Image:
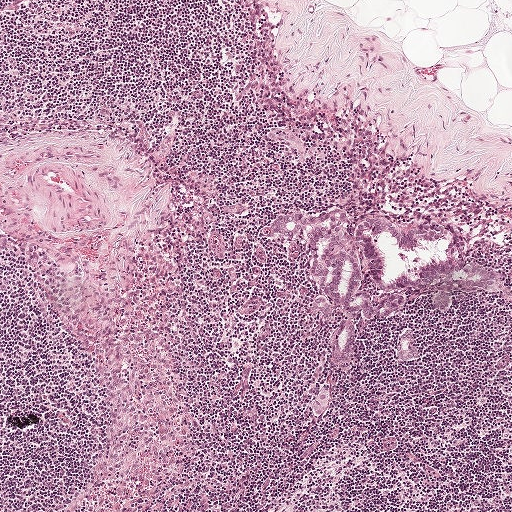
Lymph node section stained with H&E, from a whole-slide image of a breast-cancer sentinel node. Magnification about 5×, about 1 mm across the frame.
Question:
Does this lymph node field contain metastatic tumour?
Answer:
Yes.
Outlines of three tumour regions, largest first (closed clockwise paths, crop pixels): region 1: (336, 209), (361, 220), (384, 216), (408, 231), (425, 220), (455, 221), (469, 235), (469, 260), (498, 270), (502, 288), (461, 291), (442, 315), (429, 290), (392, 320), (359, 320), (349, 366), (336, 365), (333, 326), (310, 306), (316, 286), (305, 248), (275, 236), (270, 221), (283, 212); region 2: (410, 328), (412, 330), (419, 354), (416, 359), (404, 360), (394, 357), (395, 346), (402, 330); region 3: (322, 387), (330, 390), (332, 398), (327, 411), (318, 418), (312, 417), (310, 409), (317, 392).
About 5% of the image area is annotated as tumour.